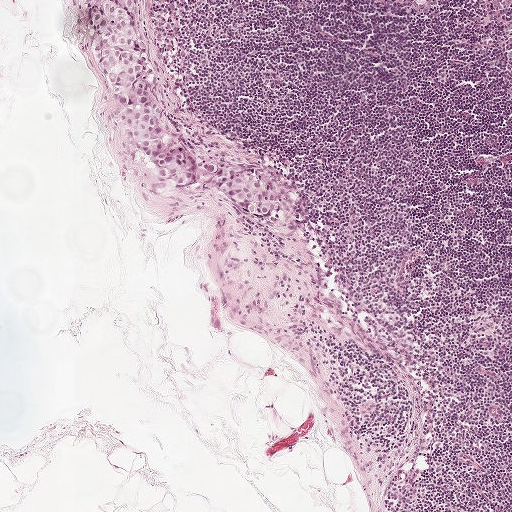
This is a crop of a whole-slide image: an H&E-stained breast-cancer sentinel lymph node section at roughly 5× magnification (the crop spans about 1 mm).
The outlined metastatic tumour's edge, as a closed clockwise path of 17 points: (87, 0), (140, 0), (146, 20), (146, 54), (189, 145), (208, 160), (251, 171), (282, 192), (285, 200), (281, 220), (263, 226), (235, 200), (197, 194), (130, 159), (117, 103), (99, 81), (91, 61).
The annotated tumour makes up about 5% of the crop.